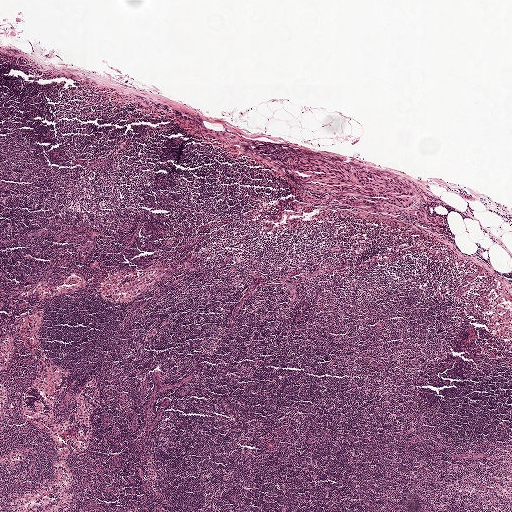
This is a crop of a whole-slide image: an H&E-stained breast-cancer sentinel lymph node section at roughly 2.5× magnification (the crop spans about 2.0 mm).
One metastatic tumour region; its boundary, reduced to 14 corners and listed clockwise: (290, 149), (329, 150), (367, 166), (377, 166), (398, 176), (412, 190), (410, 207), (396, 212), (385, 212), (360, 210), (334, 202), (313, 190), (294, 173), (285, 153).
Under 5% of this field is tumour.